H&E-stained section of a sentinel lymph node (breast cancer), from a whole-slide image, viewed at about 10×: the field is about 0.5 mm across.
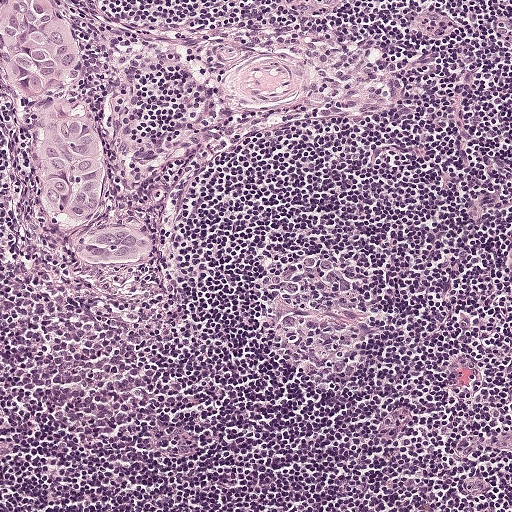
Question: Is any metastatic breast cancer visible in this crop?
Answer: Yes.
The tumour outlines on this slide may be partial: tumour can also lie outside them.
Metastatic tumour outline, simplified to 21 points and listed clockwise in crop pixels (x, y): (48, 0), (70, 22), (82, 60), (81, 74), (71, 85), (72, 106), (91, 115), (109, 161), (102, 214), (88, 226), (128, 225), (152, 237), (150, 249), (110, 262), (86, 258), (43, 211), (37, 152), (12, 67), (0, 45), (0, 11), (7, 1).
The annotated tumour makes up about 5% of the crop.